Question: 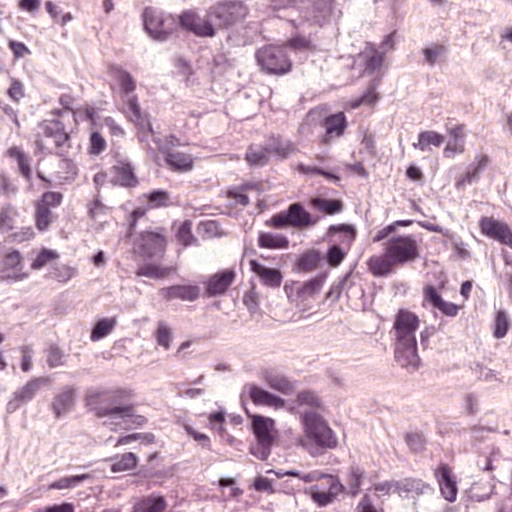
At roughly what magnification is this field shown?

Choices:
 (A) about 40×
 (B) about 5×
 (C) about 20×
 (D) about 2.5×
 (E) about 10×

Answer: (A) about 40×
H&E-stained section of a sentinel lymph node (breast cancer), from a whole-slide image, viewed at about 40×: the field is about 0.12 mm across.
Outlines of four tumour regions, largest first (closed clockwise paths, crop pixels): region 1: (303, 172), (360, 175), (381, 197), (394, 240), (451, 220), (467, 227), (475, 275), (460, 331), (435, 342), (401, 342), (360, 320), (353, 306), (328, 331), (260, 338), (215, 311), (151, 306), (131, 295), (121, 238), (201, 202), (247, 218), (267, 211), (278, 190); region 2: (106, 0), (418, 0), (408, 49), (392, 77), (326, 120), (281, 137), (228, 137), (192, 122), (137, 68); region 3: (281, 370), (324, 390), (351, 420), (347, 458), (326, 467), (465, 472), (511, 461), (511, 511), (35, 511), (126, 476), (206, 465), (253, 449), (265, 438), (253, 426), (253, 392); region 4: (0, 112), (37, 122), (74, 149), (98, 215), (98, 254), (49, 268), (21, 293), (1, 327).
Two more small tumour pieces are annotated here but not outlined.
The annotated tumour makes up about 45% of the crop.